A 2.0-mm field of an H&E-stained sentinel lymph node from a breast-cancer patient (whole-slide image), shown at about 2.5×.
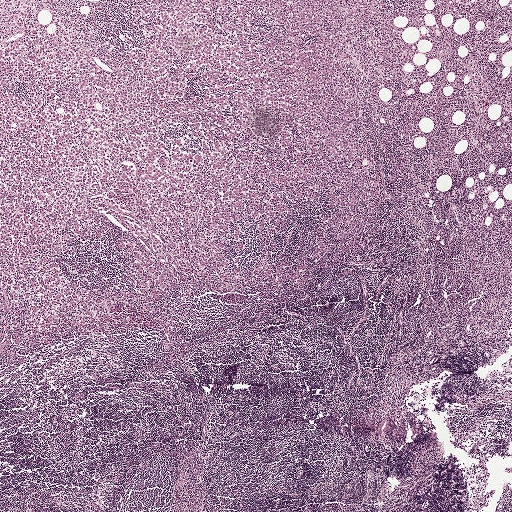
This field holds annotated metastatic tumour.
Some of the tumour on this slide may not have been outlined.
Outlines of four tumour regions, largest first (closed clockwise paths, crop pixels): region 1: (52, 37), (92, 58), (97, 87), (90, 101), (120, 153), (111, 180), (69, 224), (20, 223), (2, 216), (0, 94), (23, 90), (11, 62), (18, 48); region 2: (163, 130), (201, 132), (226, 147), (249, 152), (265, 175), (265, 196), (272, 211), (268, 228), (240, 251), (228, 253), (197, 273), (186, 273), (156, 251), (136, 218), (133, 189), (138, 159), (150, 137); region 3: (343, 0), (353, 68), (348, 86), (336, 96), (316, 97), (301, 104), (267, 103), (248, 95), (240, 88), (229, 59), (219, 1); region 4: (0, 0), (32, 0), (32, 9), (22, 29), (1, 41).
The annotated tumour makes up about 15% of the crop.